Question: 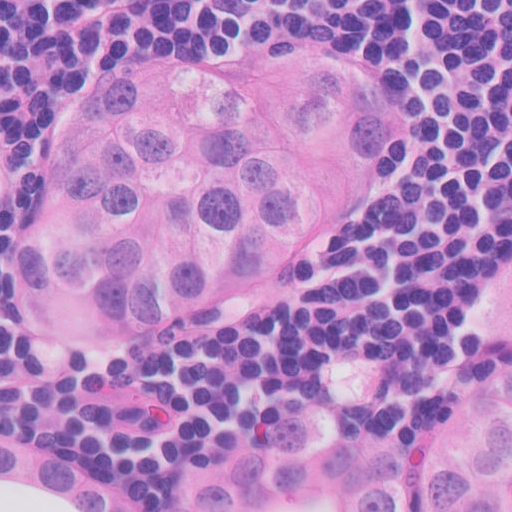
At roughly what magnification is this field shown?

Choices:
 (A) about 20×
 (B) about 10×
 (C) about 40×
 (D) about 2.5×
 (E) about 5×

Answer: (C) about 40×
A 0.13-mm field of an H&E-stained sentinel lymph node from a breast-cancer patient (whole-slide image), shown at about 40×.
Outlines of two tumour regions, largest first (closed clockwise paths, crop pixels): region 1: (211, 0), (309, 0), (446, 76), (360, 282), (159, 369), (29, 374), (0, 309), (0, 174), (66, 37); region 2: (511, 241), (511, 511), (0, 511), (0, 368), (12, 380), (229, 369), (436, 288).
About 80% of this field is tumour.